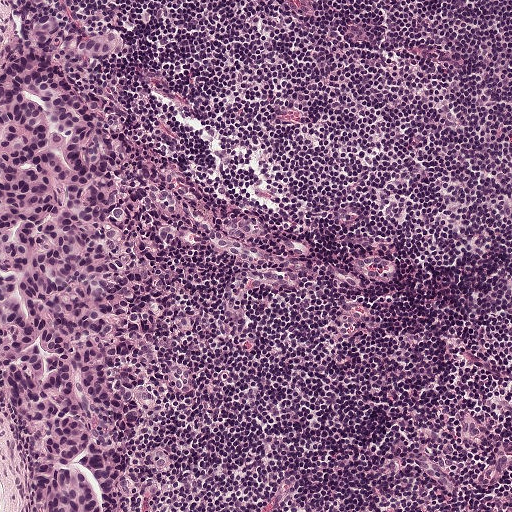
This is a crop of a whole-slide image: an H&E-stained breast-cancer sentinel lymph node section at roughly 10× magnification (the crop spans about 0.5 mm).
Metastatic tumour outline, simplified to 23 points and listed clockwise in crop pixels (x, y): (29, 0), (65, 0), (125, 34), (104, 86), (130, 147), (264, 219), (266, 241), (297, 241), (326, 281), (256, 298), (232, 344), (224, 306), (254, 274), (166, 240), (202, 329), (193, 390), (142, 439), (161, 483), (152, 511), (37, 511), (34, 455), (0, 401), (0, 75).
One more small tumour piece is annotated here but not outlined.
About 30% of the image area is annotated as tumour.